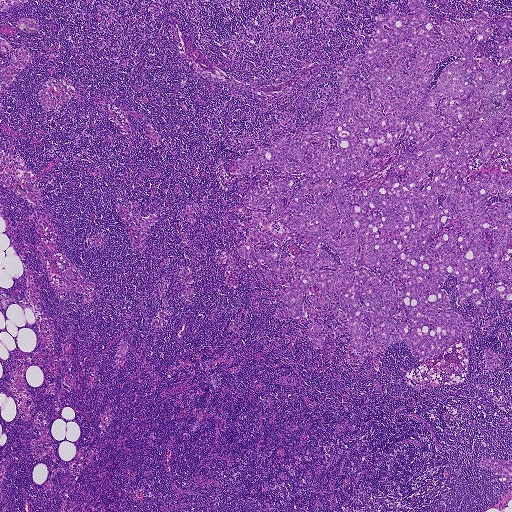
A 1.9-mm field of an H&E-stained sentinel lymph node from a breast-cancer patient (whole-slide image), shown at about 2.5×.
Boundaries of two metastatic tumour regions, simplified and listed clockwise, largest first: region 1: (425, 0), (442, 39), (481, 10), (511, 23), (473, 50), (497, 65), (511, 37), (511, 302), (442, 286), (490, 372), (463, 339), (368, 360), (322, 324), (314, 349), (320, 320), (288, 317), (287, 284), (238, 248), (242, 197), (302, 174), (230, 164), (335, 103), (373, 16); region 2: (484, 457), (507, 459), (511, 458), (511, 478), (508, 482), (503, 482), (499, 481), (500, 476), (496, 473), (486, 470), (482, 467), (479, 464), (479, 459).
The annotated tumour makes up about 25% of the crop.